Question: 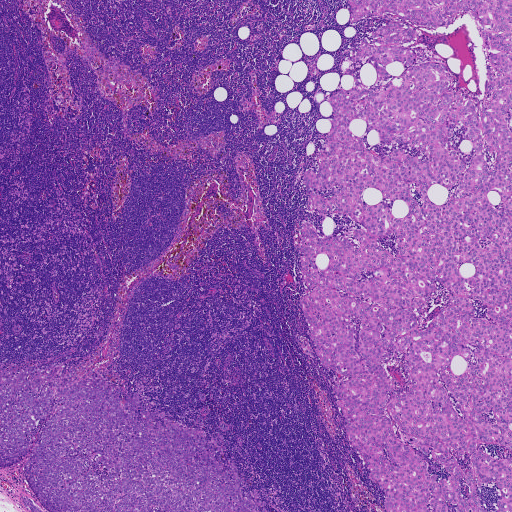
A 1.9-mm field of an H&E-stained sentinel lymph node from a breast-cancer patient (whole-slide image), shown at about 2.5×.
Estimate the proportion of this field that is metastatic tumour.

Choices:
 (A) about 25% to 45%
 (B) about 5% or less
 (C) none: no tumour is outlined
 (D) about 50% or more
 (E) about 10% to 20%

Answer: (A) about 25% to 45%
About 45% of the field is tumour.
Boundaries of three metastatic tumour regions, simplified and listed clockwise, largest first: region 1: (511, 0), (511, 511), (384, 511), (385, 492), (348, 442), (336, 371), (315, 353), (300, 304), (300, 224), (359, 246), (352, 231), (363, 229), (310, 211), (302, 177), (318, 168), (328, 99), (353, 87), (346, 71), (357, 45), (401, 18), (351, 25), (348, 3); region 2: (61, 364), (70, 367), (67, 385), (93, 378), (138, 394), (152, 411), (205, 432), (222, 461), (243, 478), (244, 490), (258, 490), (267, 509), (48, 511), (25, 479), (27, 459), (0, 468), (0, 369); region 3: (20, 496), (22, 496), (31, 498), (35, 502), (36, 504), (45, 511), (30, 511), (23, 504).